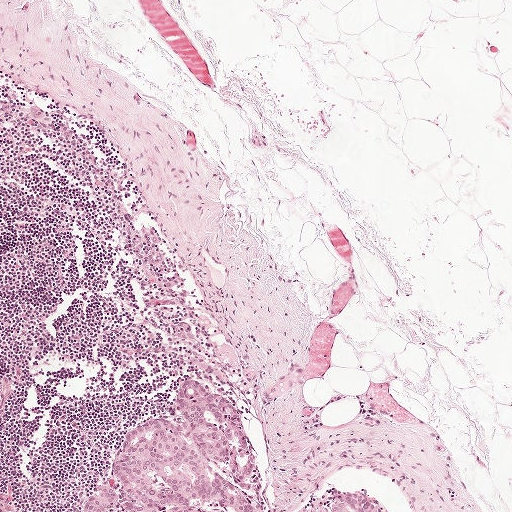
Lymph node section stained with H&E, from a whole-slide image of a breast-cancer sentinel node. Magnification about 5×, about 1 mm across the frame.
Outlines of two tumour regions, largest first (closed clockwise paths, crop pixels): region 1: (196, 381), (220, 386), (227, 394), (260, 470), (263, 511), (82, 511), (108, 475), (119, 438), (147, 421), (177, 421), (174, 406), (182, 385); region 2: (352, 493), (369, 498), (377, 503), (381, 511), (321, 511), (323, 507), (326, 504), (342, 495).
The annotated tumour makes up about 5% of the crop.